A 0.25-mm field of an H&E-stained sentinel lymph node from a breast-cancer patient (whole-slide image), shown at about 20×.
Image:
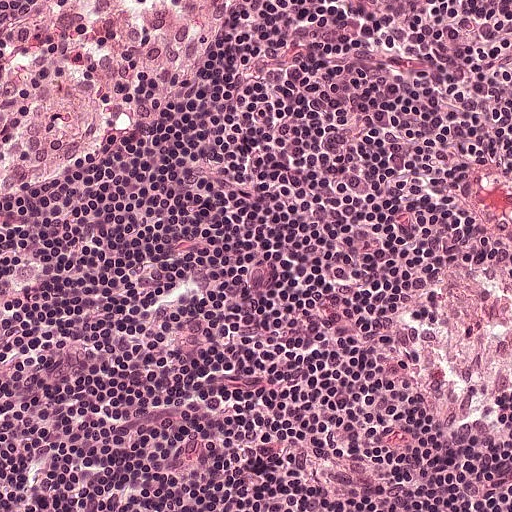
Question:
Is there metastatic carcinoma in this field?
Answer:
No. No metastatic tumour is outlined in this field.